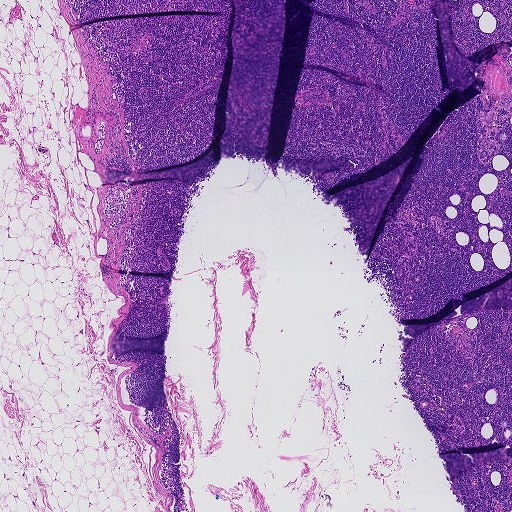
This is a crop of a whole-slide image: an H&E-stained breast-cancer sentinel lymph node section at roughly 2.5× magnification (the crop spans about 1.9 mm).
Question: Is any metastatic breast cancer visible in this crop?
Answer: No. No metastatic tumour is outlined in this field.